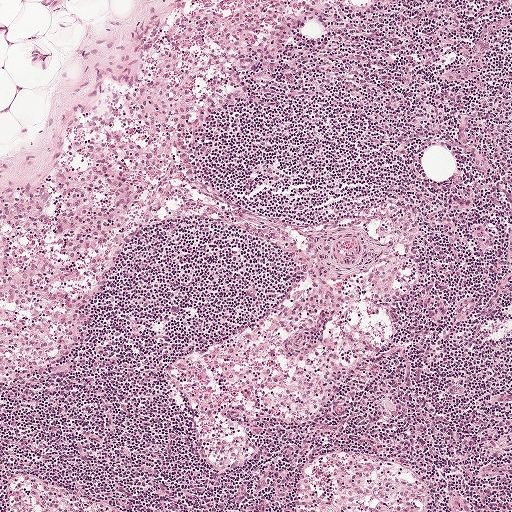
H&E-stained section of a sentinel lymph node (breast cancer), from a whole-slide image, viewed at about 5×: the field is about 1 mm across.